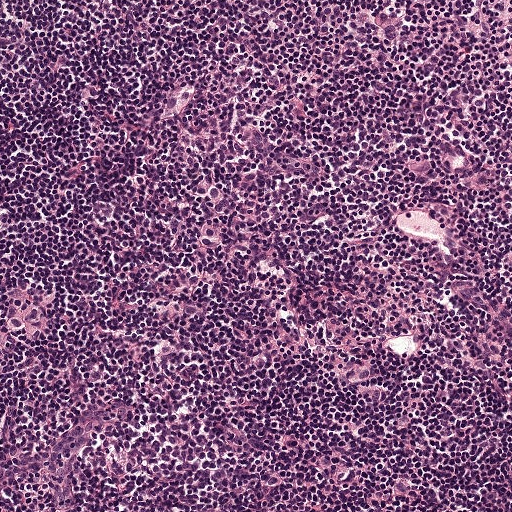
H&E-stained section of a sentinel lymph node (breast cancer), from a whole-slide image, viewed at about 10×: the field is about 0.5 mm across.